Lymph node section stained with H&E, from a whole-slide image of a breast-cancer sentinel node. Magnification about 2.5×, about 1.9 mm across the frame.
Question: 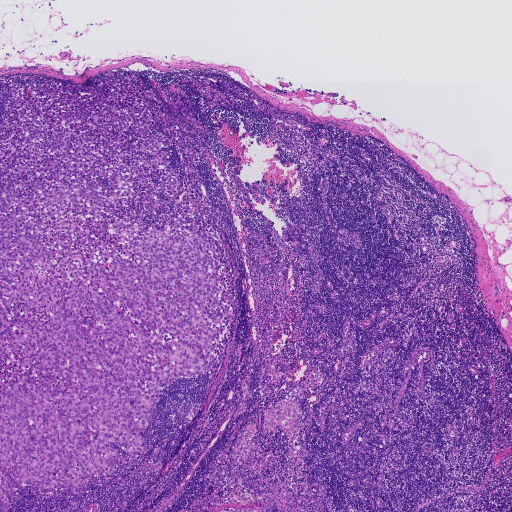
What fraction of the image area is metastatic tumour?

Choices:
 (A) about 50% or more
 (B) none: no tumour is outlined
 (C) about 25% to 45%
 (D) about 5% or less
 (E) about 10% to 20%

Answer: (C) about 25% to 45%
Outlines of two tumour regions, largest first (closed clockwise paths, crop pixels): region 1: (128, 80), (184, 190), (160, 189), (155, 215), (140, 194), (113, 222), (162, 228), (192, 198), (207, 207), (235, 280), (232, 339), (206, 375), (164, 386), (139, 461), (118, 449), (107, 482), (73, 495), (24, 486), (2, 511), (0, 115), (15, 84); region 2: (124, 72), (131, 73), (137, 75), (142, 79), (145, 85), (142, 89), (138, 89), (135, 84), (134, 81), (126, 78), (122, 75).
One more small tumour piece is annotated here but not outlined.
About 30% of the field is tumour.